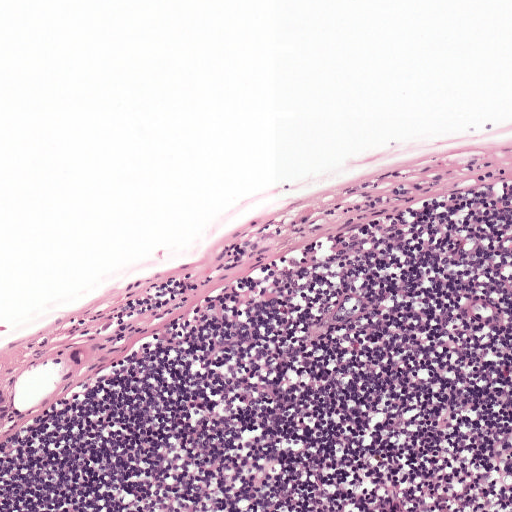
This is a crop of a whole-slide image: an H&E-stained breast-cancer sentinel lymph node section at roughly 10× magnification (the crop spans about 0.5 mm).
The outlined metastatic tumour's edge, as a closed clockwise path of 4 points: (0, 387), (8, 393), (6, 424), (0, 428).
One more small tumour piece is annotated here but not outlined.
Tumour covers under 5% of the frame.